Question: 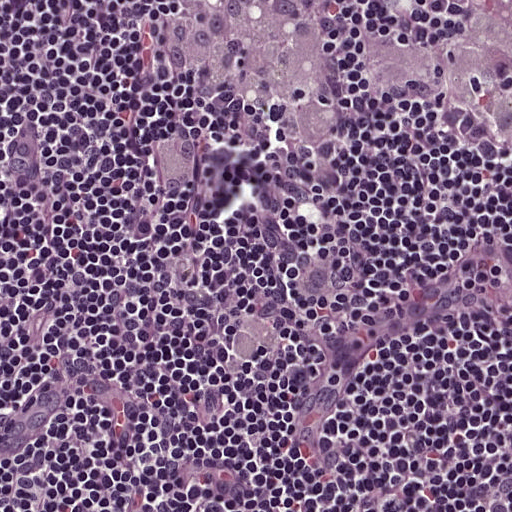
Which magnification is this H&E lymph node field most likely shown at?

Choices:
 (A) about 2.5×
 (B) about 10×
 (C) about 40×
 (D) about 20×
 (E) about 5×

Answer: (D) about 20×
Lymph node section stained with H&E, from a whole-slide image of a breast-cancer sentinel node. Magnification about 20×, about 0.25 mm across the frame.